Image:
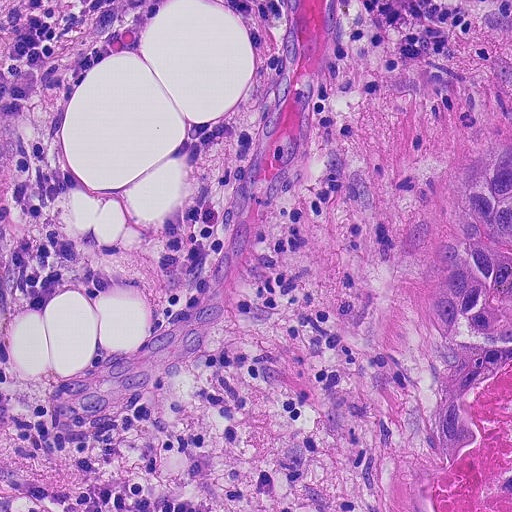
H&E-stained section of a sentinel lymph node (breast cancer), from a whole-slide image, viewed at about 20×: the field is about 0.23 mm across.
Question:
Show where the tumour is in this image.
Answer:
One metastatic tumour region; its boundary, reduced to 8 corners and listed clockwise: (511, 98), (511, 511), (387, 511), (382, 428), (360, 385), (362, 336), (393, 232), (451, 150).
About 20% of this field is tumour.